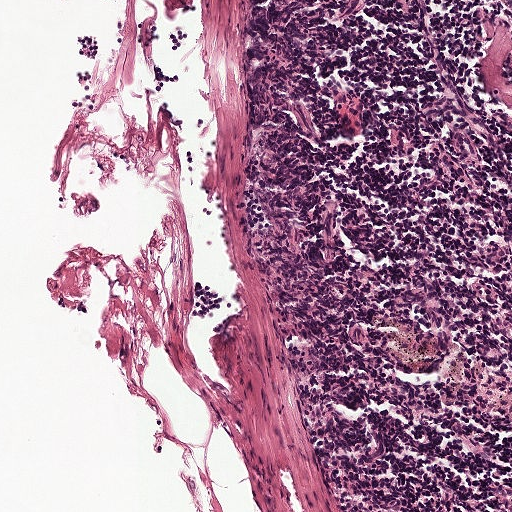
H&E-stained section of a sentinel lymph node (breast cancer), from a whole-slide image, viewed at about 10×: the field is about 0.5 mm across.